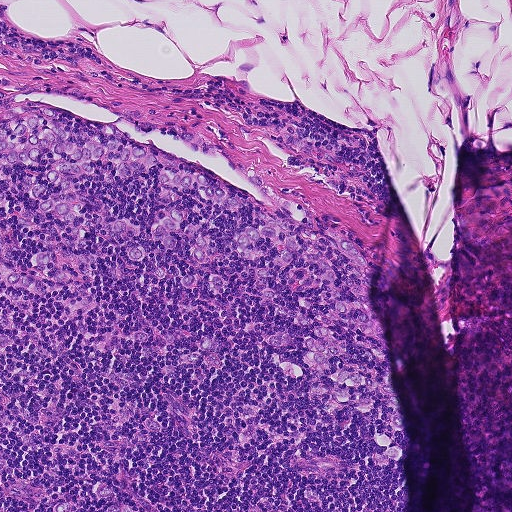
A 0.46-mm field of an H&E-stained sentinel lymph node from a breast-cancer patient (whole-slide image), shown at about 10×.
This field holds annotated metastatic tumour.
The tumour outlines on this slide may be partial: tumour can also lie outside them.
Tumour region outline (a closed clockwise path, crop pixels): (0, 96), (107, 127), (262, 203), (176, 133), (204, 138), (381, 253), (378, 295), (427, 254), (440, 314), (448, 234), (500, 237), (511, 218), (501, 240), (450, 238), (444, 342), (424, 257), (380, 302), (412, 486), (406, 511), (0, 511).
About 55% of the image area is annotated as tumour.